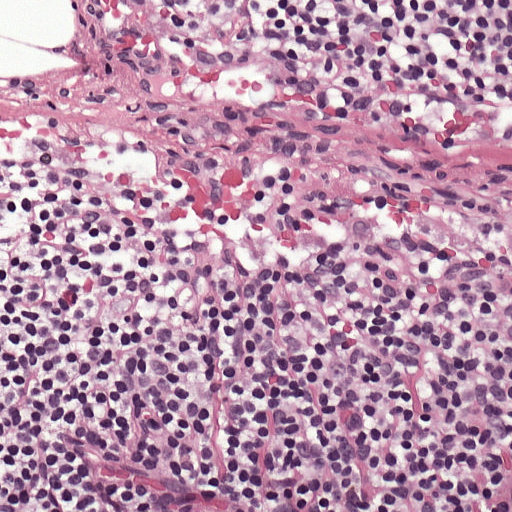
Lymph node section stained with H&E, from a whole-slide image of a breast-cancer sentinel node. Magnification about 20×, about 0.25 mm across the frame.